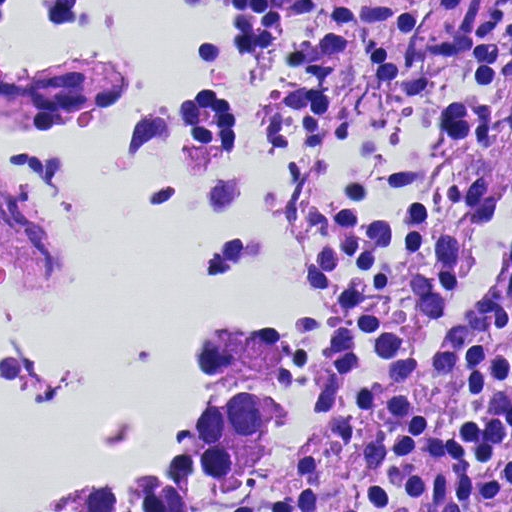
H&E-stained section of a sentinel lymph node (breast cancer), from a whole-slide image, viewed at about 40×: the field is about 0.12 mm across.
Tumour region outline (a closed clockwise path, crop pixels): (257, 321), (283, 361), (279, 410), (260, 456), (227, 489), (188, 460), (186, 407), (204, 360), (209, 326).
Tumour covers about 5% of the frame.